Image:
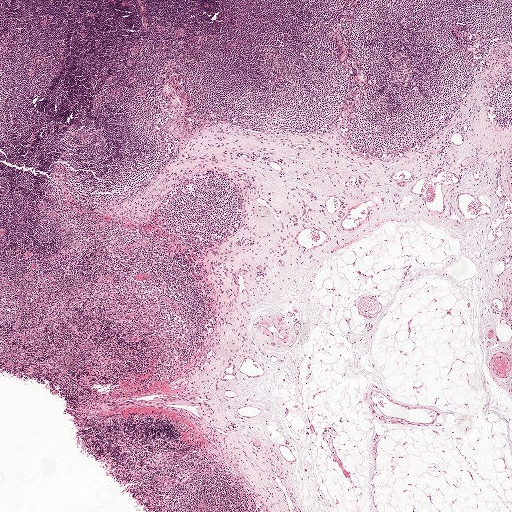
Lymph node section stained with H&E, from a whole-slide image of a breast-cancer sentinel node. Magnification about 2.5×, about 2.0 mm across the frame.
Question:
Is any metastatic breast cancer visible in this crop?
Answer:
No. No metastatic tumour is outlined in this field.